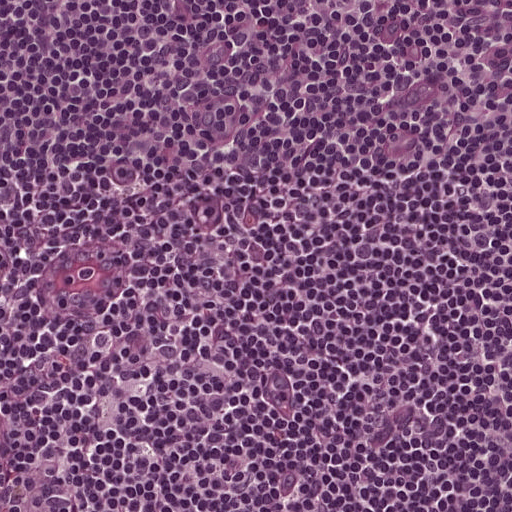
H&E-stained section of a sentinel lymph node (breast cancer), from a whole-slide image, viewed at about 20×: the field is about 0.25 mm across.